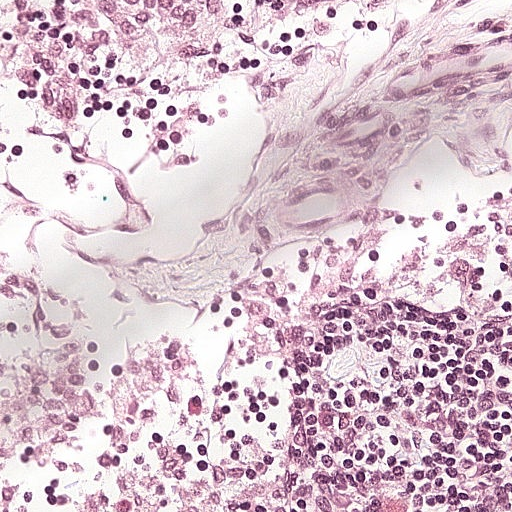
This is a crop of a whole-slide image: an H&E-stained breast-cancer sentinel lymph node section at roughly 20× magnification (the crop spans about 0.25 mm).